A 2.0-mm field of an H&E-stained sentinel lymph node from a breast-cancer patient (whole-slide image), shown at about 2.5×.
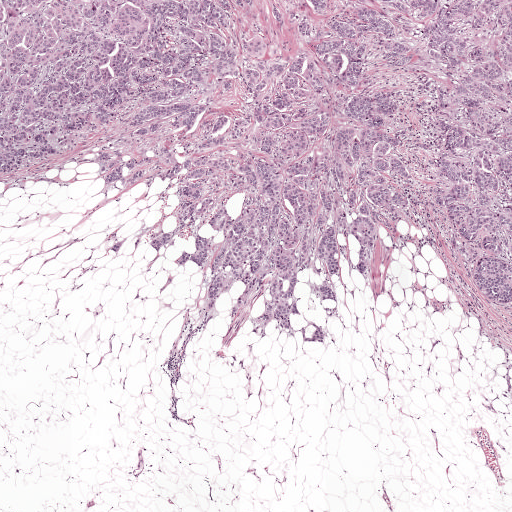
One metastatic tumour region; its boundary, reduced to 23 corners and listed clockwise: (0, 0), (511, 0), (511, 324), (412, 185), (336, 318), (300, 273), (312, 344), (253, 323), (274, 272), (232, 320), (245, 283), (206, 315), (175, 266), (245, 190), (157, 252), (115, 254), (124, 239), (179, 225), (188, 170), (76, 161), (161, 142), (118, 126), (12, 175).
About 45% of the image area is annotated as tumour.